Question: 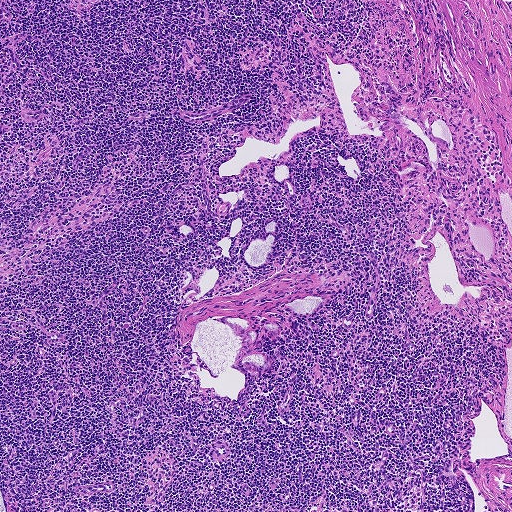
A 0.93-mm field of an H&E-stained sentinel lymph node from a breast-cancer patient (whole-slide image), shown at about 5×.
Roughly what share of this field is metastatic tumour?

Choices:
 (A) about 25% to 45%
 (B) about 10% to 20%
 (C) about 5% or less
 (D) about 50% or more
 (E) none: no tumour is outlined

Answer: (E) none: no tumour is outlined
No metastatic tumour is outlined in this field.